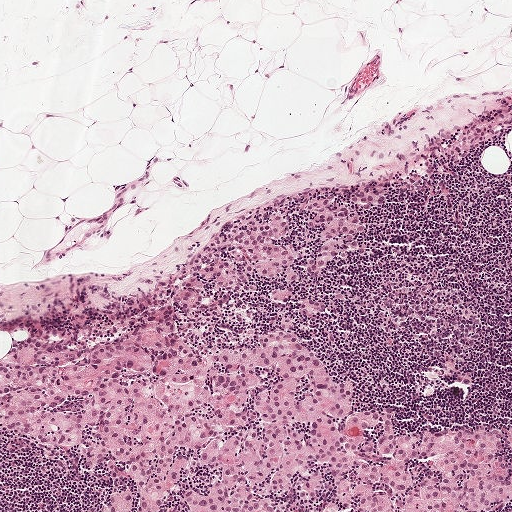
A 1-mm field of an H&E-stained sentinel lymph node from a breast-cancer patient (whole-slide image), shown at about 5×.
This field holds annotated metastatic tumour.
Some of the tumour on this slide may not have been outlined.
Outlines of seven tumour regions, largest first (closed clockwise paths, crop pixels): region 1: (224, 257), (256, 292), (205, 287), (176, 324), (201, 354), (256, 345), (289, 316), (336, 382), (351, 380), (348, 415), (392, 406), (398, 434), (511, 427), (511, 511), (101, 511), (131, 491), (130, 473), (81, 468), (70, 446), (5, 431), (0, 359), (13, 345), (106, 342); region 2: (320, 196), (336, 199), (354, 209), (366, 225), (363, 234), (355, 234), (354, 239), (366, 245), (363, 254), (350, 250), (345, 258), (334, 258), (322, 275), (314, 279), (304, 271), (304, 264), (321, 245), (321, 228), (306, 228), (307, 222), (317, 211), (308, 213), (303, 207), (306, 202); region 3: (272, 214), (286, 214), (290, 224), (290, 233), (272, 242), (275, 246), (290, 244), (291, 249), (300, 254), (292, 268), (300, 278), (294, 282), (288, 282), (285, 279), (287, 268), (273, 280), (258, 274), (254, 268), (250, 274), (246, 273), (243, 270), (245, 264), (250, 264), (250, 250), (239, 245), (232, 236), (247, 228), (246, 222), (254, 218), (258, 223), (267, 222); region 4: (376, 188), (386, 195), (386, 204), (364, 209), (350, 200), (351, 195), (361, 190), (368, 191); region 5: (316, 296), (324, 301), (327, 312), (319, 318), (310, 319), (300, 314), (298, 306), (302, 299); region 6: (292, 286), (296, 294), (289, 303), (282, 303), (275, 302), (270, 298), (268, 291), (283, 290); region 7: (456, 374), (468, 376), (472, 381), (468, 385), (457, 384), (454, 378).
The annotated tumour makes up about 30% of the crop.